Image:
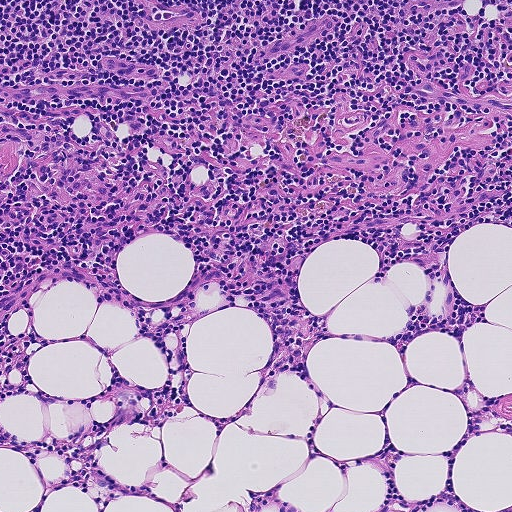
This is a crop of a whole-slide image: an H&E-stained breast-cancer sentinel lymph node section at roughly 10× magnification (the crop spans about 0.46 mm).
Question:
Is any metastatic breast cancer visible in this crop?
Answer:
No. No metastatic tumour is outlined in this field.